Question: 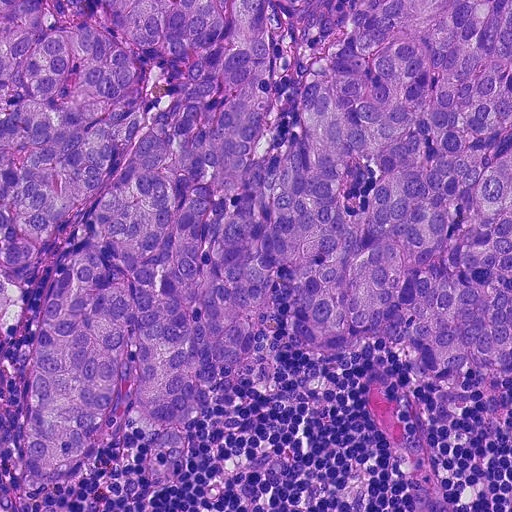
A 0.23-mm field of an H&E-stained sentinel lymph node from a breast-cancer patient (whole-slide image), shown at about 20×.
About how much of this crop is taken up by metastatic carcinoma?

Choices:
 (A) about 10% to 20%
 (B) about 50% or more
 (C) about 25% to 45%
 (D) none: no tumour is outlined
 (E) about 5% or less

Answer: (B) about 50% or more
About 80% of the field is tumour.
Tumour region outline (a closed clockwise path, crop pixels): (0, 0), (511, 0), (511, 390), (438, 390), (404, 369), (379, 336), (314, 364), (276, 343), (294, 380), (188, 424), (181, 484), (139, 490), (152, 430), (126, 410), (84, 483), (47, 495), (17, 492), (18, 412), (49, 266), (24, 284), (32, 325), (0, 363).